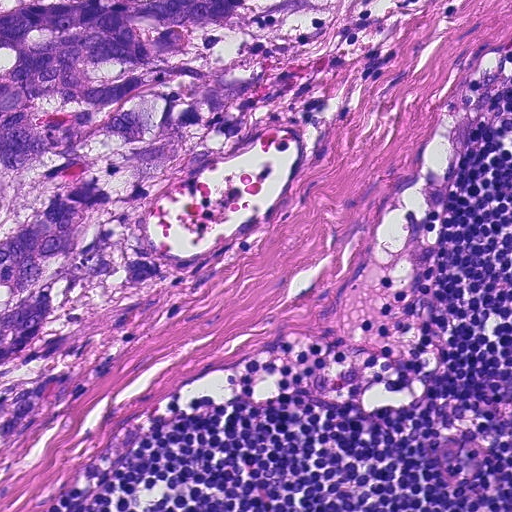
This is a crop of a whole-slide image: an H&E-stained breast-cancer sentinel lymph node section at roughly 20× magnification (the crop spans about 0.23 mm).
Metastatic tumour is annotated in this field.
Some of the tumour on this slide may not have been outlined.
Tumour region outline (a closed clockwise path, crop pixels): (0, 0), (480, 0), (419, 162), (322, 306), (250, 360), (136, 411), (34, 507), (0, 511).
About 60% of the image area is annotated as tumour.